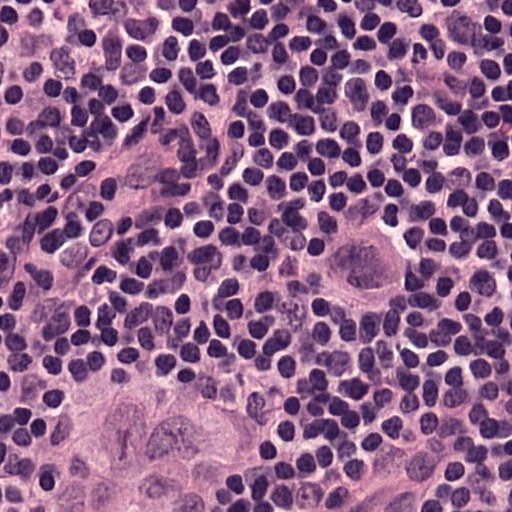
Lymph node section stained with H&E, from a whole-slide image of a breast-cancer sentinel node. Magnification about 40×, about 0.12 mm across the frame.
Two metastatic tumour regions, each outlined as a closed clockwise path in crop pixels (x, y), largest first: region 1: (157, 372), (169, 372), (197, 394), (209, 394), (226, 411), (237, 411), (242, 423), (242, 491), (237, 511), (62, 511), (72, 491), (72, 457), (83, 423); region 2: (374, 206), (391, 229), (396, 229), (396, 332), (391, 349), (385, 353), (345, 353), (340, 349), (340, 343), (334, 337), (334, 258), (345, 235), (368, 229).
The annotated tumour makes up about 10% of the crop.